Question: 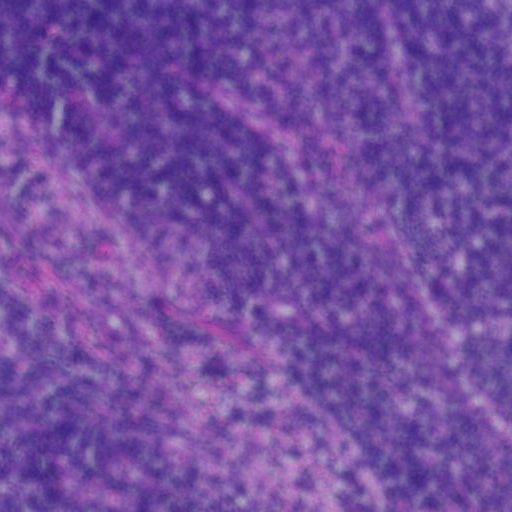
Which magnification is this H&E lymph node field most likely shown at?

Choices:
 (A) about 5×
 (B) about 10×
 (C) about 2.5×
 (D) about 20×
 (E) about 40×

Answer: (B) about 10×
Lymph node section stained with H&E, from a whole-slide image of a breast-cancer sentinel node. Magnification about 10×, about 0.46 mm across the frame.